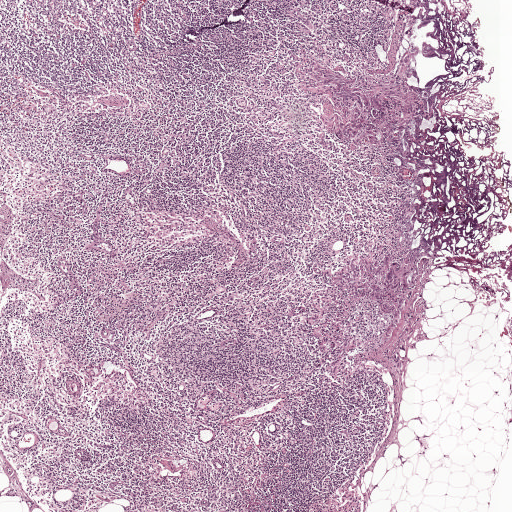
Lymph node section stained with H&E, from a whole-slide image of a breast-cancer sentinel node. Magnification about 2.5×, about 2.0 mm across the frame.
Tumour region outline (a closed clockwise path, crop pixels): (388, 249), (417, 265), (417, 280), (394, 334), (386, 339), (390, 317), (366, 298), (351, 307), (346, 328), (358, 344), (352, 352), (352, 371), (345, 375), (334, 378), (329, 376), (337, 347), (335, 343), (324, 347), (313, 338), (305, 325), (311, 294), (330, 287), (320, 273), (364, 250).
About 5% of the image area is annotated as tumour.